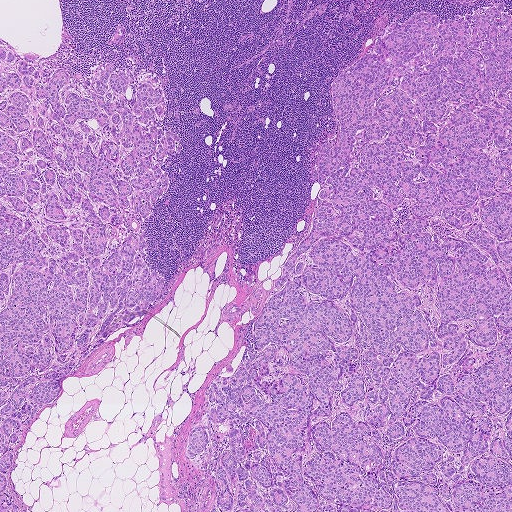
H&E-stained section of a sentinel lymph node (breast cancer), from a whole-slide image, viewed at about 2.5×: the field is about 1.9 mm across.
Question: Is any metastatic breast cancer visible in this crop?
Answer: Yes.
Outlines of two tumour regions, largest first (closed clockwise paths, crop pixels): region 1: (504, 0), (511, 511), (198, 511), (206, 479), (186, 455), (188, 434), (205, 428), (216, 375), (233, 374), (249, 343), (257, 354), (250, 309), (231, 326), (219, 326), (222, 313), (263, 288), (258, 316), (309, 228), (322, 188), (314, 149), (336, 127), (332, 82), (417, 12), (445, 21); region 2: (1, 39), (45, 86), (67, 72), (65, 111), (76, 73), (92, 83), (110, 62), (153, 72), (166, 100), (153, 124), (181, 145), (160, 168), (169, 190), (140, 230), (167, 294), (103, 342), (114, 352), (102, 370), (63, 379), (25, 428), (7, 477), (19, 510), (0, 511).
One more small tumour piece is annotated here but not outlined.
About 65% of this field is tumour.